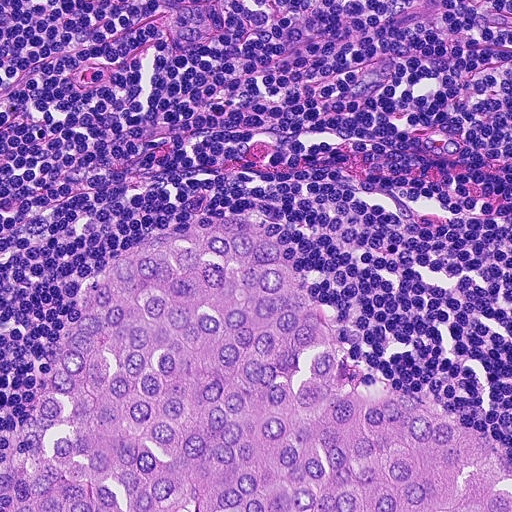
A 0.23-mm field of an H&E-stained sentinel lymph node from a breast-cancer patient (whole-slide image), shown at about 20×.
Metastatic tumour is annotated in this field.
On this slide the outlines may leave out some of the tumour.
The outlined metastatic tumour's edge, as a closed clockwise path of 10 points: (222, 216), (278, 244), (354, 381), (496, 448), (511, 468), (511, 511), (1, 511), (16, 434), (82, 286), (128, 242).
About 35% of the image area is annotated as tumour.